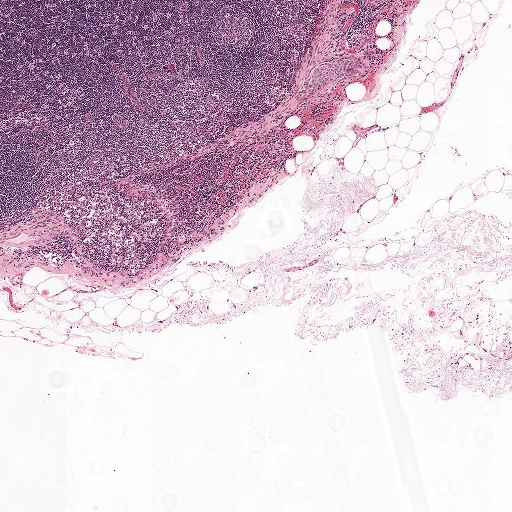
This is a crop of a whole-slide image: an H&E-stained breast-cancer sentinel lymph node section at roughly 2.5× magnification (the crop spans about 2.0 mm).
The outlined metastatic tumour's edge, as a closed clockwise path of 11 points: (358, 56), (362, 58), (363, 62), (358, 73), (328, 83), (314, 92), (305, 92), (306, 83), (318, 65), (337, 58), (348, 59).
The annotated tumour makes up under 5% of the crop.